Question: 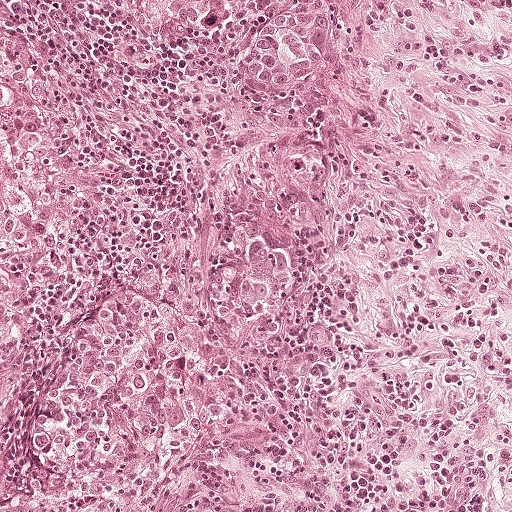
H&E-stained section of a sentinel lymph node (breast cancer), from a whole-slide image, viewed at about 10×: the field is about 0.5 mm across.
What fraction of the image area is metastatic tumour?

Choices:
 (A) about 5% or less
 (B) about 25% to 45%
 (C) about 50% or more
 (D) about 10% to 20%
 (E) none: no tumour is outlined

Answer: (C) about 50% or more
About 60% of the field is tumour.
Metastatic tumour outline, simplified to 11 points and listed clockwise in crop pixels (x, y): (0, 0), (83, 41), (90, 31), (73, 0), (373, 0), (374, 164), (348, 283), (248, 417), (152, 466), (124, 511), (0, 511).